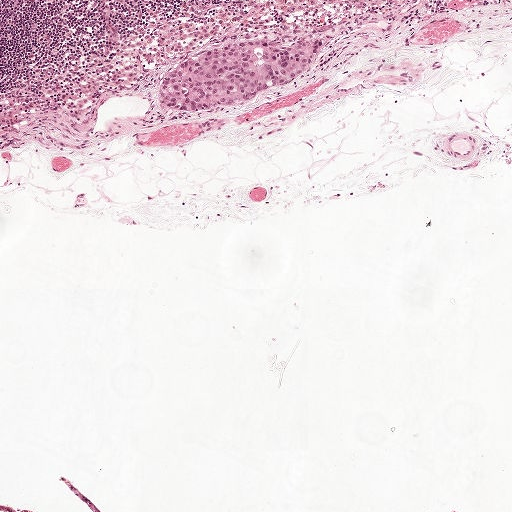
H&E-stained section of a sentinel lymph node (breast cancer), from a whole-slide image, viewed at about 5×: the field is about 1 mm across.
Question: Where is the metastatic tumour in this field?
Answer: One metastatic tumour region; its boundary, reduced to 13 corners and listed clockwise: (310, 30), (322, 34), (320, 50), (305, 78), (278, 95), (194, 110), (173, 108), (157, 96), (156, 81), (163, 67), (217, 42), (244, 34), (287, 38).
The annotated tumour makes up about 5% of the crop.